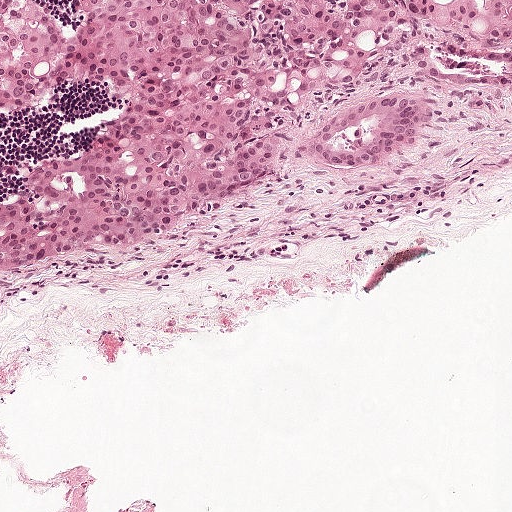
A 0.5-mm field of an H&E-stained sentinel lymph node from a breast-cancer patient (whole-slide image), shown at about 10×.
Metastatic tumour is annotated in this field.
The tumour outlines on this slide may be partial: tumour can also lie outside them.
Boundaries of two metastatic tumour regions, simplified and listed clockwise, largest first: region 1: (78, 0), (511, 0), (511, 82), (451, 88), (428, 129), (404, 146), (338, 158), (300, 146), (240, 170), (201, 212), (154, 238), (37, 255), (0, 272), (0, 186), (33, 161), (110, 150), (138, 127), (67, 66); region 2: (0, 0), (61, 0), (71, 21), (63, 60), (43, 94), (2, 119).
The annotated tumour makes up about 30% of the crop.